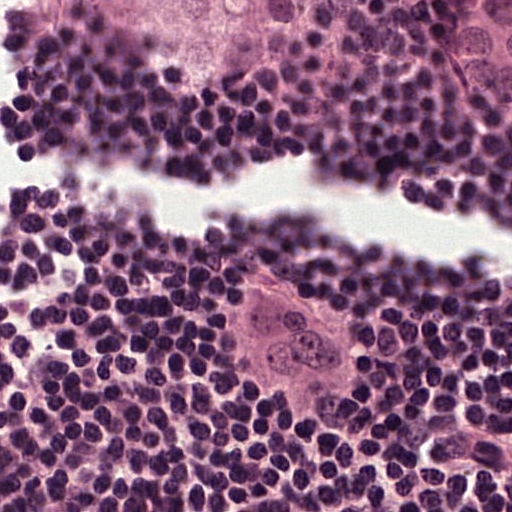
H&E-stained section of a sentinel lymph node (breast cancer), from a whole-slide image, viewed at about 40×: the field is about 0.12 mm across.
Question: Trace the edge of each tumour region in this crop, as (x, y) pixel points.
Answer: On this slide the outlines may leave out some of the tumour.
Outlines of three tumour regions, largest first (closed clockwise paths, crop pixels): region 1: (262, 267), (291, 271), (356, 301), (358, 315), (374, 330), (368, 385), (360, 395), (340, 403), (307, 404), (268, 385), (246, 362), (232, 342), (228, 289), (234, 279); region 2: (343, 0), (343, 12), (342, 24), (334, 34), (291, 49), (258, 52), (199, 38), (197, 34), (128, 2); region 3: (436, 0), (511, 0), (511, 94), (503, 79), (501, 69), (483, 51), (458, 32), (452, 32), (452, 28), (448, 26).
The annotated tumour makes up about 10% of the crop.